Question: 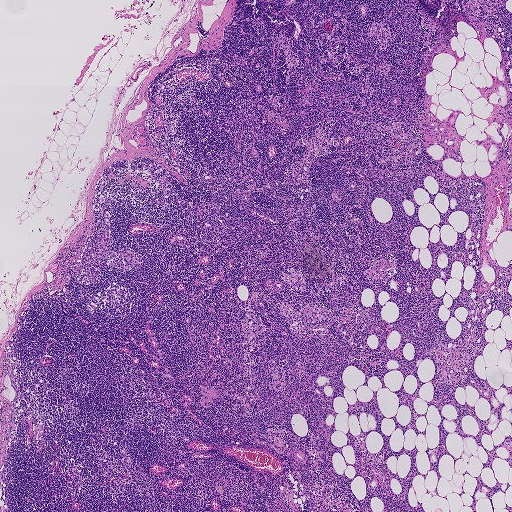
A 1.9-mm field of an H&E-stained sentinel lymph node from a breast-cancer patient (whole-slide image), shown at about 2.5×.
About how much of this crop is taken up by metastatic carcinoma?

Choices:
 (A) about 5% or less
 (B) about 10% to 20%
 (C) about 25% to 45%
 (D) about 50% or more
 (E) none: no tumour is outlined

Answer: (A) about 5% or less
Under 5% of the field is tumour.
One metastatic tumour region; its boundary, reduced to 38 corners and listed clockwise: (106, 210), (110, 216), (109, 222), (113, 241), (111, 249), (114, 252), (122, 248), (129, 247), (142, 254), (143, 261), (138, 264), (137, 267), (134, 265), (125, 272), (113, 266), (112, 270), (107, 270), (108, 266), (104, 264), (101, 267), (103, 274), (96, 284), (91, 283), (78, 283), (74, 278), (74, 269), (80, 264), (82, 253), (86, 247), (84, 244), (87, 244), (90, 239), (94, 244), (96, 243), (97, 233), (102, 235), (103, 233), (100, 230).